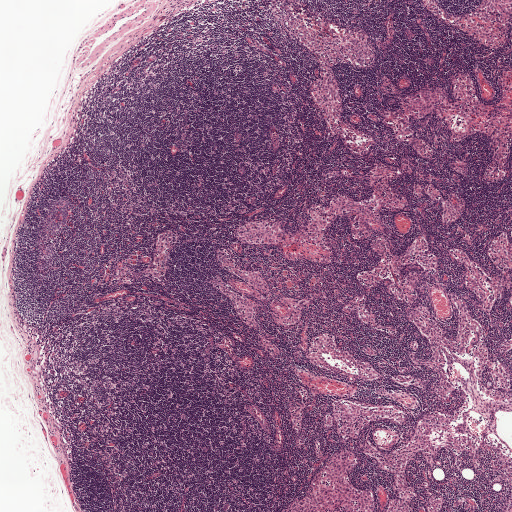
A 2.0-mm field of an H&E-stained sentinel lymph node from a breast-cancer patient (whole-slide image), shown at about 2.5×.